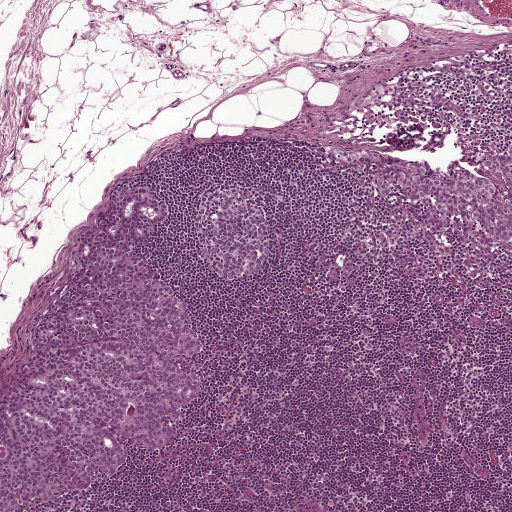
H&E-stained section of a sentinel lymph node (breast cancer), from a whole-slide image, viewed at about 5×: the field is about 1 mm across.
Boundaries of two metastatic tumour regions, simplified and listed clockwise, largest first: region 1: (142, 185), (169, 205), (151, 243), (137, 251), (189, 301), (203, 339), (201, 393), (187, 408), (182, 437), (166, 450), (146, 450), (117, 436), (129, 460), (115, 477), (28, 511), (0, 511), (0, 395), (27, 358), (28, 321), (52, 305), (76, 239), (120, 187); region 2: (511, 141), (511, 251), (494, 251), (451, 232), (434, 238), (416, 204), (382, 198), (359, 173), (327, 154), (333, 147), (351, 151), (366, 148), (404, 158), (423, 158), (439, 168), (455, 159), (508, 192), (484, 162), (484, 152), (502, 149).
About 20% of this field is tumour.